H&E-stained section of a sentinel lymph node (breast cancer), from a whole-slide image, viewed at about 10×: the field is about 0.46 mm across.
Image:
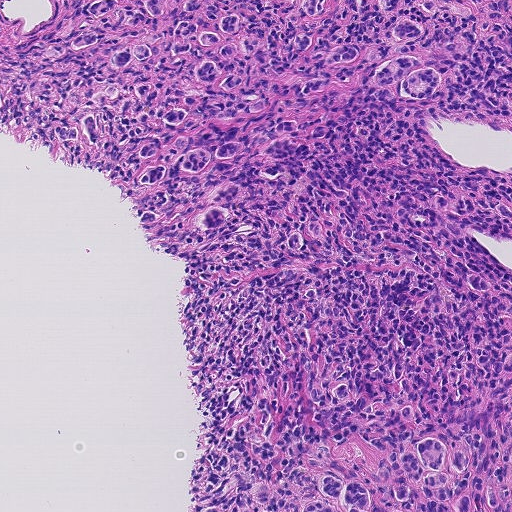
Question:
Does this lymph node field contain metastatic tumour?
Answer:
Yes.
The outlined metastatic tumour's edge, as a closed clockwise path of 10 points: (0, 0), (511, 0), (511, 511), (187, 511), (200, 416), (176, 303), (185, 261), (150, 253), (108, 178), (0, 135).
The annotated tumour makes up about 75% of the crop.